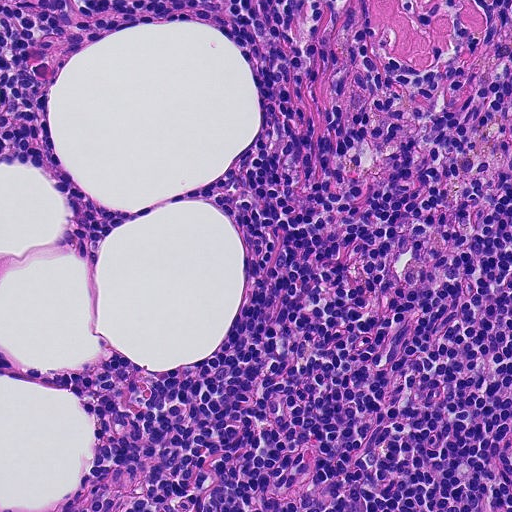
A 0.23-mm field of an H&E-stained sentinel lymph node from a breast-cancer patient (whole-slide image), shown at about 20×.
Question: Is there metastatic carcinoma in this field?
Answer: No, this field holds no outlined metastasis.